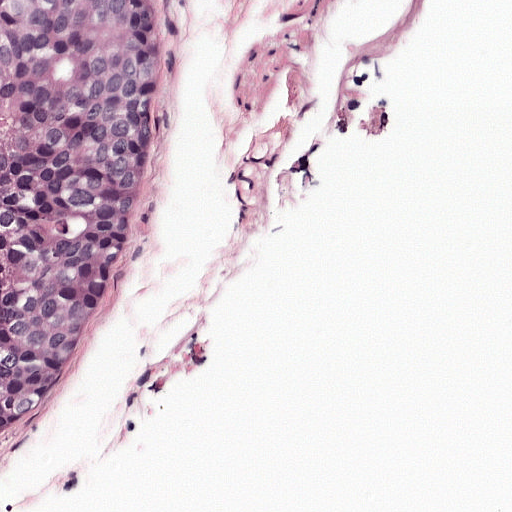
A 0.25-mm field of an H&E-stained sentinel lymph node from a breast-cancer patient (whole-slide image), shown at about 20×.
Question: Where is the metastatic tumour in this field? Give each region's outline as (x, y) pixel points.
Answer: One metastatic tumour region; its boundary, reduced to 7 corners and listed clockwise: (0, 0), (149, 0), (161, 74), (158, 130), (127, 239), (52, 393), (0, 431).
The annotated tumour makes up about 20% of the crop.